Lymph node section stained with H&E, from a whole-slide image of a breast-cancer sentinel node. Magnification about 5×, about 0.93 mm across the frame.
Question: 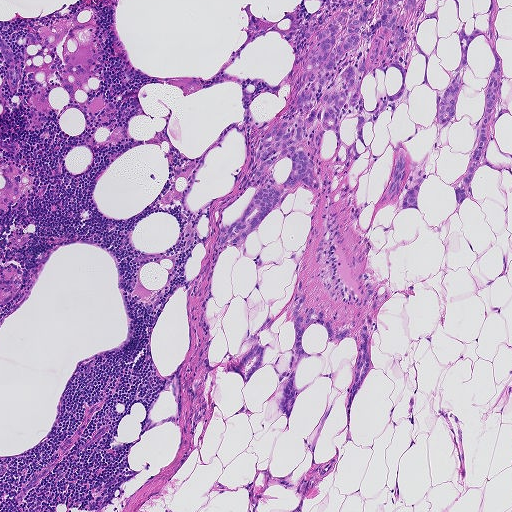
Roughly what share of this field is metastatic tumour?

Choices:
 (A) none: no tumour is outlined
 (B) about 10% to 20%
 (C) about 25% to 45%
 (D) about 50% or more
 (E) about 5% or less

Answer: (B) about 10% to 20%
Three metastatic tumour regions, each outlined as a closed clockwise path in crop pixels (x, y), largest first: region 1: (444, 0), (415, 41), (431, 87), (416, 54), (408, 105), (364, 125), (368, 147), (350, 168), (325, 161), (322, 195), (298, 186), (249, 236), (245, 254), (273, 261), (256, 269), (232, 246), (216, 249), (220, 221), (251, 202), (254, 152), (301, 85), (307, 26), (322, 29), (342, 3); region 2: (302, 278), (301, 315), (319, 310), (335, 333), (372, 325), (372, 366), (354, 396), (346, 439), (345, 406), (357, 359), (353, 339), (336, 346), (320, 325), (308, 329), (303, 349), (322, 355), (306, 358), (294, 374), (296, 388), (303, 390), (289, 426), (275, 405), (279, 385), (270, 366), (257, 371), (244, 387), (230, 367), (251, 346), (240, 347), (246, 326), (254, 332), (275, 317), (259, 338), (274, 348), (266, 349), (265, 362), (293, 345), (292, 297); region 3: (0, 34), (9, 44), (19, 66), (21, 77), (19, 86), (14, 91), (8, 85), (7, 70), (0, 54).
One more annotated tumour region covers under 5% of the frame and lies mostly in its top right.
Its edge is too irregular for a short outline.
About 15% of the field is tumour.